A 0.5-mm field of an H&E-stained sentinel lymph node from a breast-cancer patient (whole-slide image), shown at about 10×.
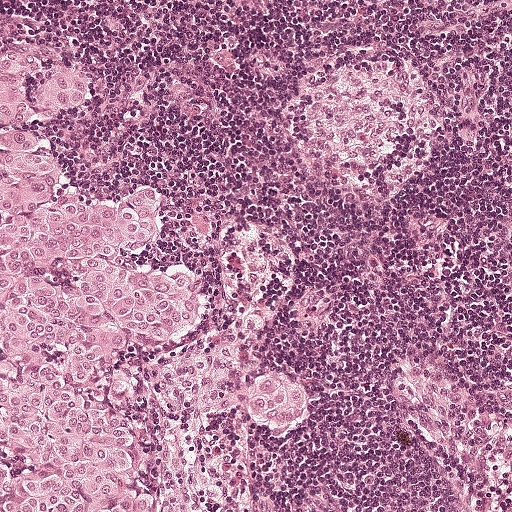
Two metastatic tumour regions, each outlined as a closed clockwise path in crop pixels (x, y), largest first: region 1: (37, 30), (70, 50), (82, 72), (82, 98), (62, 109), (81, 183), (107, 198), (155, 191), (153, 253), (198, 274), (208, 293), (204, 322), (136, 356), (155, 511), (0, 511), (0, 47); region 2: (286, 366), (297, 377), (300, 385), (307, 420), (294, 431), (271, 434), (245, 417), (242, 401), (247, 383).
About 25% of this field is tumour.